Lymph node section stained with H&E, from a whole-slide image of a breast-cancer sentinel node. Magnification about 2.5×, about 1.9 mm across the frame.
Image:
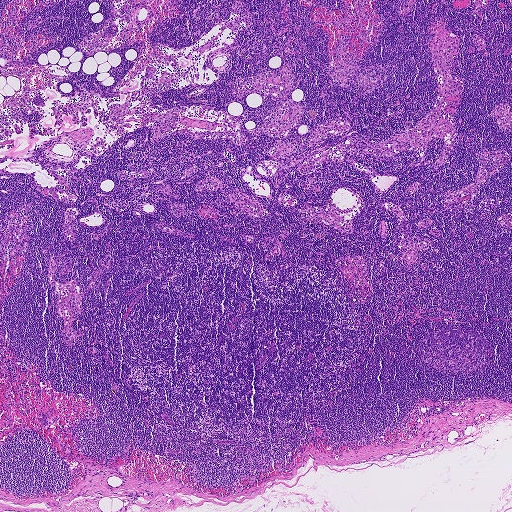
Question:
Is there metastatic carcinoma in this field?
Answer:
No. No metastatic tumour is outlined in this field.